Question: 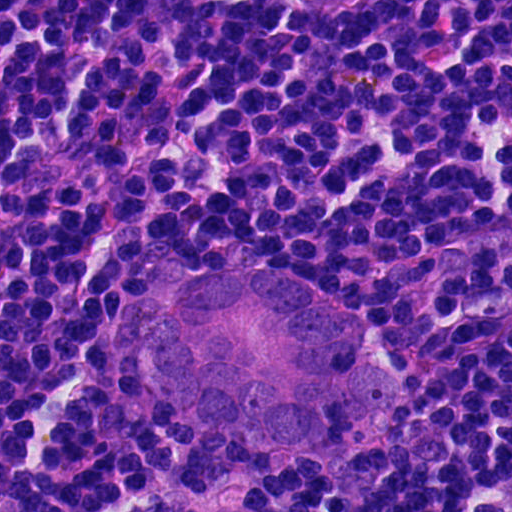
Which magnification is this H&E lymph node field most likely shown at?

Choices:
 (A) about 5×
 (B) about 10×
 (C) about 2.5×
 (D) about 40×
 (E) about 20×

Answer: (D) about 40×
H&E-stained section of a sentinel lymph node (breast cancer), from a whole-slide image, viewed at about 40×: the field is about 0.12 mm across.
One metastatic tumour region; its boundary, reduced to 12 corners and listed clockwise: (236, 260), (315, 283), (401, 361), (402, 400), (374, 431), (291, 451), (207, 434), (169, 412), (137, 385), (118, 350), (127, 309), (197, 265).
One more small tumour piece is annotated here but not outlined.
Tumour covers about 15% of the frame.